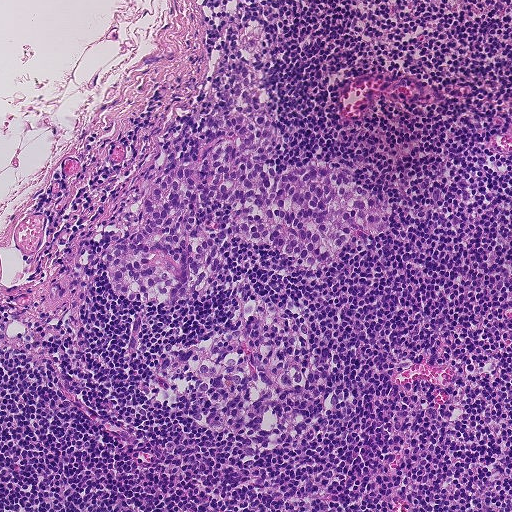
This is a crop of a whole-slide image: an H&E-stained breast-cancer sentinel lymph node section at roughly 10× magnification (the crop spans about 0.46 mm).
One metastatic tumour region; its boundary, reduced to 24 corners and listed clockwise: (245, 60), (282, 99), (275, 118), (298, 129), (267, 162), (276, 172), (319, 159), (350, 166), (392, 207), (388, 229), (375, 248), (346, 244), (308, 271), (269, 244), (230, 238), (210, 294), (172, 307), (116, 296), (103, 257), (111, 234), (132, 237), (152, 186), (227, 136), (206, 116).
About 10% of the image area is annotated as tumour.